Image:
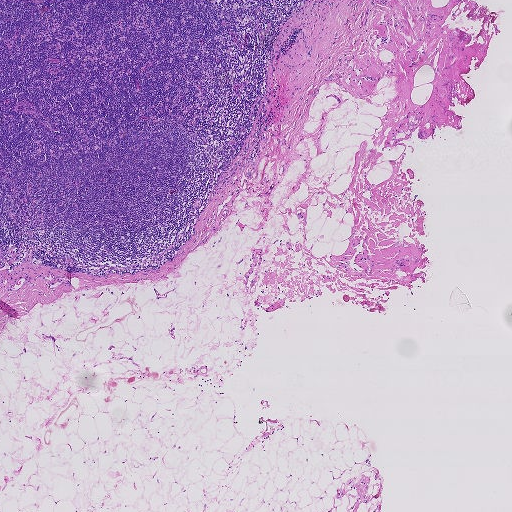
Lymph node section stained with H&E, from a whole-slide image of a breast-cancer sentinel node. Magnification about 2.5×, about 1.9 mm across the frame.
Question:
Is any metastatic breast cancer visible in this crop?
Answer:
No, this field holds no outlined metastasis.